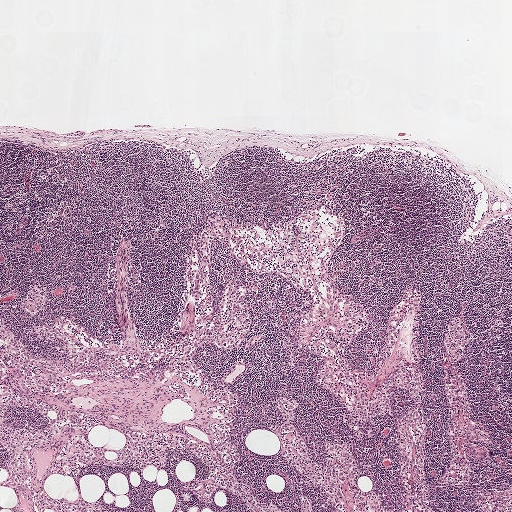
This is a crop of a whole-slide image: an H&E-stained breast-cancer sentinel lymph node section at roughly 2.5× magnification (the crop spans about 2.0 mm).
Question: Does this lymph node field contain metastatic tumour?
Answer: No, this field holds no outlined metastasis.